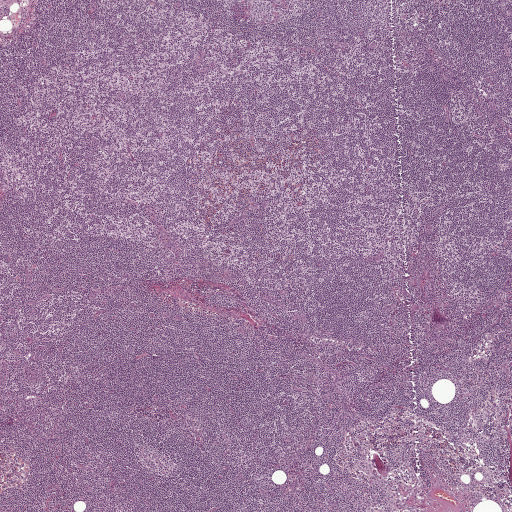
Lymph node section stained with H&E, from a whole-slide image of a breast-cancer sentinel node. Magnification about 2.5×, about 2.0 mm across the frame.